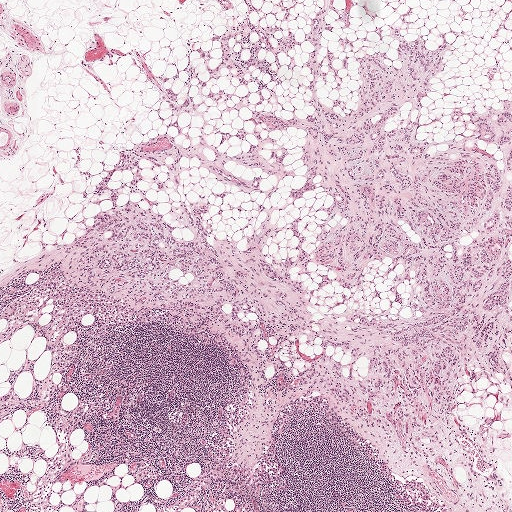
Lymph node section stained with H&E, from a whole-slide image of a breast-cancer sentinel node. Magnification about 2.5×, about 2.0 mm across the frame.
Question: Describe where the metastatic carcinoma lies in this crop.
Answer: Outlines of seven tumour regions, largest first (closed clockwise paths, crop pixels): region 1: (322, 0), (350, 26), (325, 15), (317, 59), (329, 48), (343, 82), (318, 78), (318, 96), (356, 109), (356, 58), (383, 51), (400, 68), (388, 34), (410, 6), (406, 39), (448, 37), (418, 117), (425, 155), (463, 129), (452, 109), (485, 113), (511, 93), (506, 372), (396, 427), (318, 398), (272, 417), (207, 316), (103, 302), (64, 274), (96, 185), (175, 118), (177, 140), (234, 155), (247, 142), (216, 138), (250, 131), (252, 114), (312, 115), (303, 35); region 2: (241, 0), (252, 0), (254, 27), (280, 25), (273, 38), (294, 31), (301, 44), (290, 51), (296, 61), (290, 72), (285, 52), (279, 53), (278, 68), (265, 49), (258, 51), (282, 79), (270, 104), (262, 89), (259, 106), (260, 95), (253, 92), (248, 109), (236, 112), (231, 108), (248, 93), (246, 86), (229, 78), (228, 67), (210, 79), (195, 51), (198, 46), (211, 50), (208, 67), (218, 67), (223, 54), (210, 37), (244, 19), (247, 10); region 3: (189, 60), (191, 68), (196, 72), (199, 78), (205, 82), (213, 91), (217, 92), (220, 88), (221, 88), (230, 92), (231, 94), (231, 96), (228, 100), (220, 99), (215, 101), (208, 100), (206, 99), (205, 96), (208, 91), (208, 88), (208, 87), (200, 87), (197, 80), (196, 79), (192, 80), (190, 86), (187, 89), (186, 86), (183, 84), (185, 77), (185, 73), (182, 72), (188, 64); region 4: (161, 76), (168, 79), (164, 85), (167, 88), (173, 90), (176, 94), (176, 103), (179, 103), (182, 101), (187, 90), (190, 94), (194, 96), (194, 101), (186, 105), (182, 110), (175, 110), (171, 109), (169, 106), (165, 94), (158, 82), (159, 77); region 5: (490, 67), (496, 68), (496, 73), (493, 76), (495, 79), (490, 82), (488, 82), (487, 78), (484, 75); region 6: (345, 36), (348, 39), (353, 42), (354, 47), (352, 47), (338, 44), (338, 40), (341, 38), (345, 37); region 7: (346, 56), (348, 56), (349, 56), (349, 58), (347, 61), (348, 69), (344, 71), (342, 71), (342, 65), (341, 59).
About 45% of the image area is annotated as tumour.

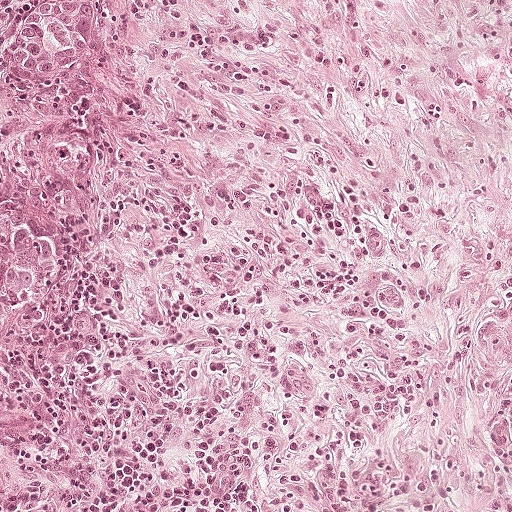
Lymph node section stained with H&E, from a whole-slide image of a breast-cancer sentinel node. Magnification about 10×, about 0.5 mm across the frame.
Question: Describe where the metastatic carcinoma lies in this crop.
Answer: The outlined metastatic tumour's edge, as a closed clockwise path of 5 points: (0, 0), (138, 0), (131, 226), (98, 298), (3, 415).
Tumour covers about 15% of the frame.

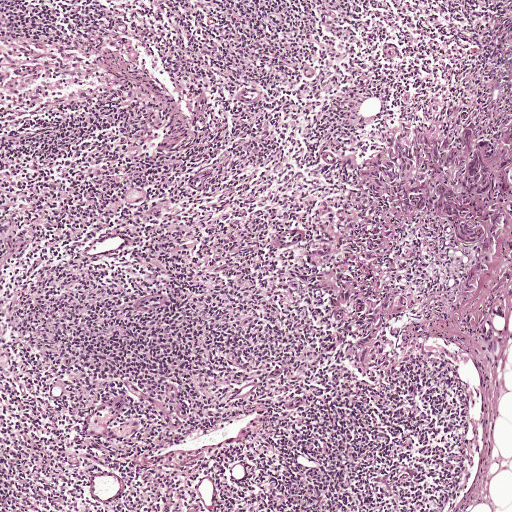
H&E-stained section of a sentinel lymph node (breast cancer), from a whole-slide image, viewed at about 5×: the field is about 1 mm across.
Question: Describe where the metastatic carcinoma lies in this crop.
Answer: Tumour region outline (a closed clockwise path, crop pixels): (470, 114), (511, 136), (511, 215), (483, 284), (466, 293), (474, 250), (425, 212), (397, 230), (386, 272), (409, 304), (398, 319), (398, 358), (385, 366), (362, 373), (352, 367), (367, 310), (363, 302), (341, 309), (321, 292), (304, 266), (317, 205), (354, 190), (333, 162), (422, 117).
About 10% of this field is tumour.

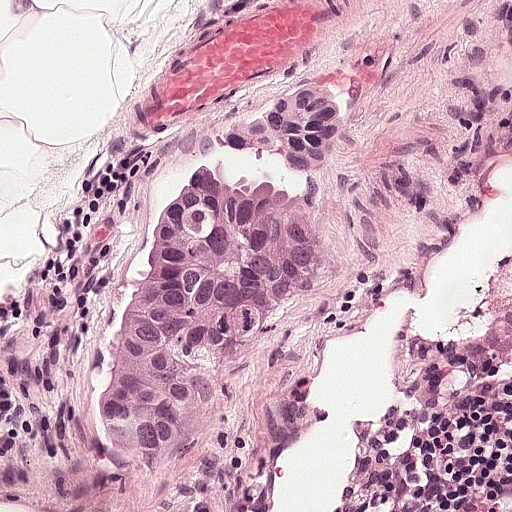
Lymph node section stained with H&E, from a whole-slide image of a breast-cancer sentinel node. Magnification about 20×, about 0.25 mm across the frame.
Question: Describe where the metastatic carcinoma lies in this crop.
Answer: The outlined metastatic tumour's edge, as a closed clockwise path of 14 points: (332, 74), (349, 80), (337, 168), (344, 244), (326, 294), (244, 361), (204, 441), (174, 446), (166, 464), (108, 458), (100, 424), (118, 326), (182, 156), (285, 87).
The annotated tumour makes up about 20% of the crop.